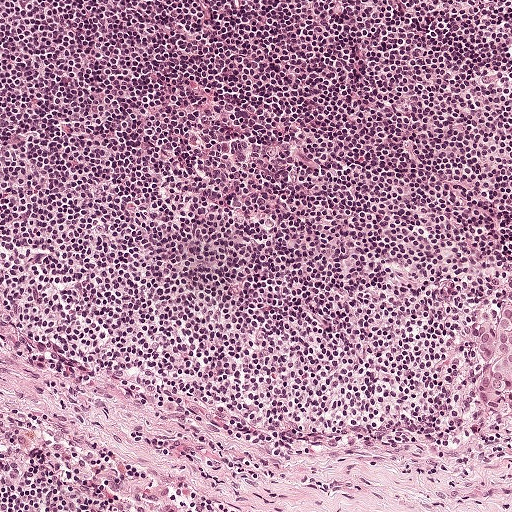
H&E-stained section of a sentinel lymph node (breast cancer), from a whole-slide image, viewed at about 10×: the field is about 0.5 mm across.
Tumour region outline (a closed clockwise path, crop pixels): (506, 305), (511, 306), (511, 422), (500, 424), (488, 422), (479, 403), (477, 381), (481, 370), (481, 360), (478, 348), (481, 331), (502, 320).
Under 5% of this field is tumour.